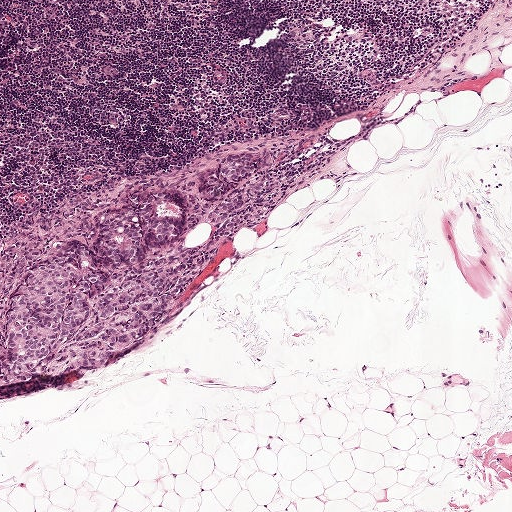
This is a crop of a whole-slide image: an H&E-stained breast-cancer sentinel lymph node section at roughly 5× magnification (the crop spans about 1 mm).
Metastatic tumour outline, simplified to 23 points and listed clockwise in crop pixels (x, y): (229, 155), (259, 156), (265, 176), (239, 206), (239, 222), (222, 230), (208, 216), (183, 237), (192, 250), (212, 238), (216, 244), (143, 335), (93, 364), (3, 382), (0, 247), (16, 232), (71, 200), (109, 203), (142, 180), (166, 184), (188, 212), (202, 199), (201, 174).
The annotated tumour makes up about 10% of the crop.